This is a crop of a whole-slide image: an H&E-stained breast-cancer sentinel lymph node section at roughly 2.5× magnification (the crop spans about 1.9 mm).
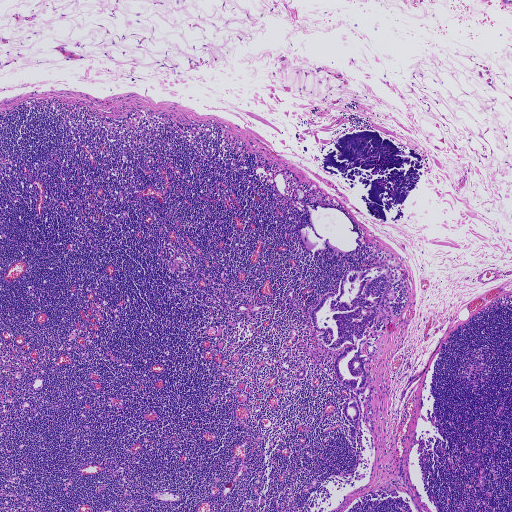
Boundaries of six metastatic tumour regions, simplified and listed clockwise, largest first: region 1: (390, 255), (388, 264), (395, 296), (392, 304), (393, 319), (373, 343), (379, 350), (373, 362), (365, 364), (370, 395), (363, 402), (336, 377), (337, 356), (352, 344), (347, 342), (342, 348), (330, 350), (317, 338), (310, 314), (324, 295), (328, 292), (337, 295), (347, 270), (365, 269); region 2: (355, 398), (360, 410), (360, 415), (356, 438), (353, 439), (351, 437), (349, 427), (350, 426), (354, 427), (355, 422), (348, 420), (344, 412), (345, 403), (348, 400); region 3: (317, 346), (322, 352), (324, 355), (324, 359), (322, 362), (319, 363), (315, 362), (313, 360), (310, 354), (314, 348); region 4: (293, 289), (295, 293), (294, 296), (300, 306), (297, 308), (293, 308), (290, 306), (289, 299), (287, 296), (286, 292), (289, 290); region 5: (367, 418), (372, 421), (374, 425), (374, 430), (372, 434), (366, 427); region 6: (368, 401), (371, 404), (372, 409), (373, 413), (372, 417), (368, 415), (366, 411).
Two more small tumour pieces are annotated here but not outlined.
About 5% of the image area is annotated as tumour.